This is a crop of a whole-slide image: an H&E-stained breast-cancer sentinel lymph node section at roughly 40× magnification (the crop spans about 0.12 mm).
Image:
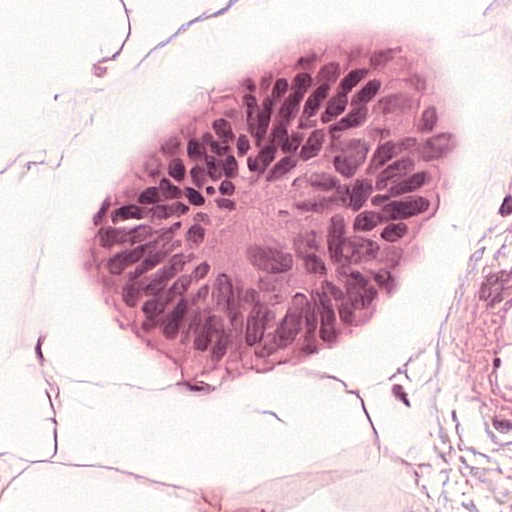
Question:
Which parts of this field are metastatic tumour?
Answer:
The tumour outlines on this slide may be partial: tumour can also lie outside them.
Tumour region outline (a closed clockwise path, crop pixels): (388, 42), (462, 102), (445, 242), (407, 330), (348, 386), (288, 407), (213, 407), (110, 364), (76, 330), (76, 252), (104, 183), (316, 61).
The annotated tumour makes up about 40% of the crop.